Image:
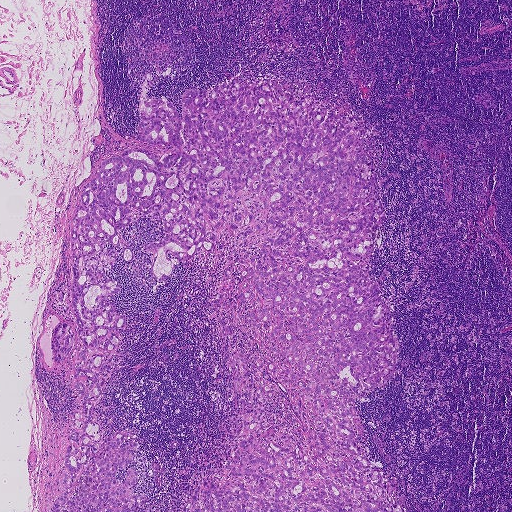
This is a crop of a whole-slide image: an H&E-stained breast-cancer sentinel lymph node section at roughly 2.5× magnification (the crop spans about 1.9 mm).
Question:
Which parts of this field are metastatic tumour? Answer with the outline of each region, in pixels.
Answer:
Tumour region outline (a closed clockwise path, crop pixels): (145, 73), (145, 99), (181, 116), (188, 89), (238, 79), (357, 123), (383, 212), (369, 270), (399, 344), (388, 379), (355, 400), (359, 444), (407, 511), (47, 511), (79, 400), (78, 333), (60, 364), (50, 340), (61, 321), (77, 327), (73, 216), (102, 160), (175, 149), (136, 137).
About 45% of this field is tumour.